Image:
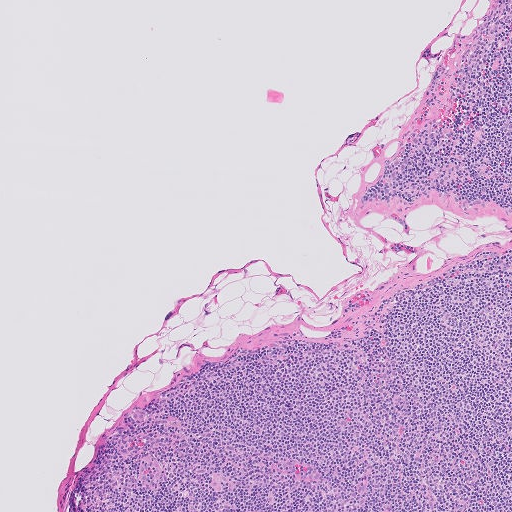
H&E-stained section of a sentinel lymph node (breast cancer), from a whole-slide image, viewed at about 5×: the field is about 1.0 mm across.
Question:
Show where the tumour is in this image.
Answer:
One metastatic tumour region; its boundary, reduced to 5 corners and listed clockwise: (136, 406), (148, 406), (151, 421), (135, 424), (127, 416).
Under 5% of this field is tumour.